Question: 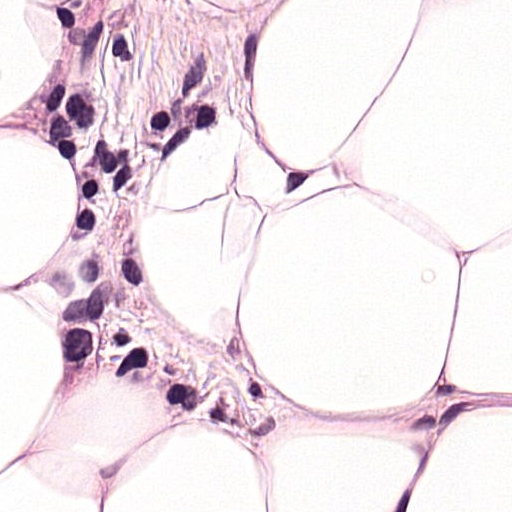
About what magnification does this crop show?

Choices:
 (A) about 10×
 (B) about 20×
 (C) about 5×
 (D) about 2.5×
 (E) about 40×

Answer: (E) about 40×
This is a crop of a whole-slide image: an H&E-stained breast-cancer sentinel lymph node section at roughly 40× magnification (the crop spans about 0.12 mm).
The outlined metastatic tumour's edge, as a closed clockwise path of 15 points: (25, 0), (219, 0), (194, 80), (135, 142), (132, 258), (172, 330), (269, 374), (271, 411), (250, 454), (10, 361), (16, 311), (47, 249), (38, 174), (0, 152), (0, 86).
Tumour covers about 25% of the frame.